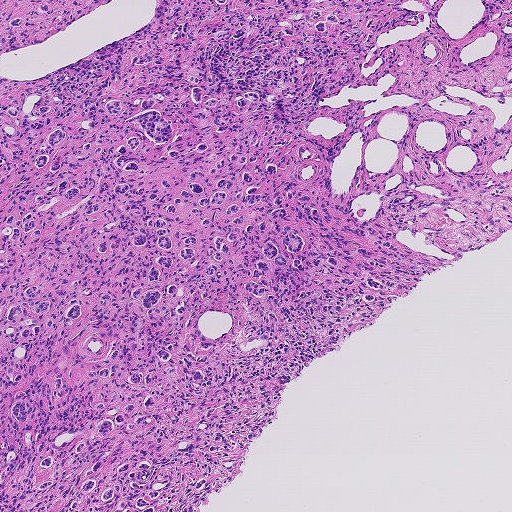
This is a crop of a whole-slide image: an H&E-stained breast-cancer sentinel lymph node section at roughly 5× magnification (the crop spans about 0.93 mm).
The outlined metastatic tumour's edge, as a closed clockwise path of 10 points: (0, 0), (511, 0), (511, 229), (426, 273), (283, 387), (278, 419), (248, 444), (244, 467), (198, 511), (0, 511).
Tumour covers about 80% of the frame.